A 0.46-mm field of an H&E-stained sentinel lymph node from a breast-cancer patient (whole-slide image), shown at about 10×.
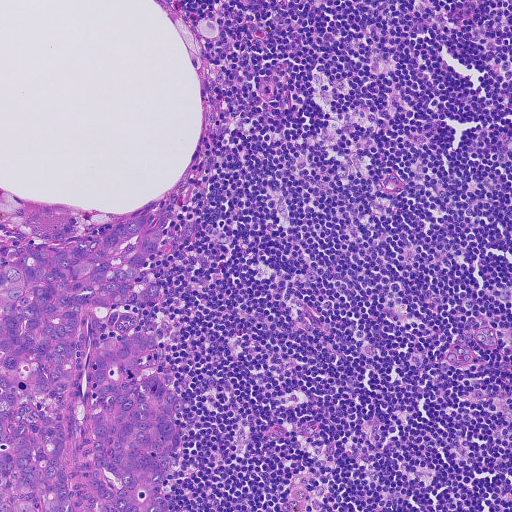
The outlined metastatic tumour's edge, as a closed clockwise path of 20 points: (146, 215), (148, 230), (164, 228), (162, 244), (134, 281), (136, 304), (121, 307), (113, 328), (161, 327), (158, 374), (185, 402), (172, 420), (182, 431), (177, 464), (162, 488), (172, 511), (0, 511), (0, 268), (20, 248), (63, 248).
About 15% of the image area is annotated as tumour.